Question: 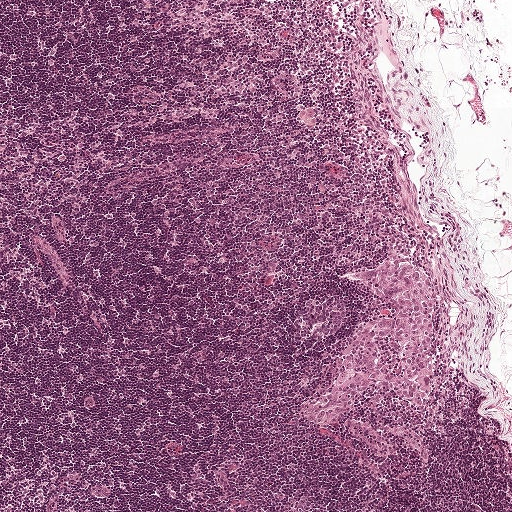
Lymph node section stained with H&E, from a whole-slide image of a breast-cancer sentinel node. Magnification about 5×, about 1 mm across the frame.
Roughly what share of this field is metastatic tumour?

Choices:
 (A) none: no tumour is outlined
 (B) about 10% to 20%
 (C) about 5% or less
 (D) about 50% or more
 (E) about 25% to 45%

Answer: (C) about 5% or less
About 5% of the field is tumour.
Metastatic tumour outline, simplified to 18 points and listed clockwise in crop pixels (x, y): (392, 256), (416, 262), (436, 283), (440, 388), (433, 399), (410, 405), (377, 382), (343, 419), (330, 426), (319, 426), (302, 416), (300, 408), (332, 384), (360, 329), (373, 320), (395, 315), (386, 297), (352, 273).